Lymph node section stained with H&E, from a whole-slide image of a breast-cancer sentinel node. Magnification about 10×, about 0.46 mm across the frame.
Question: 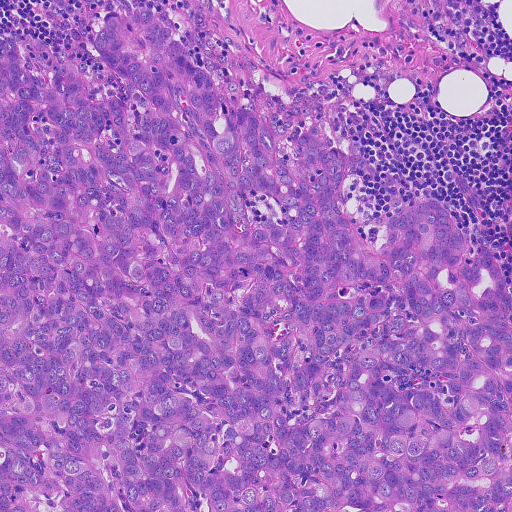
Estimate the proportion of this field that is metastatic tumour.

Choices:
 (A) about 10% to 20%
 (B) about 5% or less
 (C) about 25% to 45%
 (D) about 50% or more
 (E) none: no tumour is outlined

Answer: (D) about 50% or more
About 75% of the field is tumour.
Tumour region outline (a closed clockwise path, crop pixels): (113, 12), (155, 16), (222, 96), (263, 116), (300, 179), (294, 141), (306, 132), (332, 148), (365, 238), (392, 212), (391, 185), (407, 206), (436, 198), (465, 255), (480, 246), (501, 268), (511, 511), (0, 511), (0, 34), (48, 86), (75, 62), (96, 101), (126, 101), (94, 37).